Image:
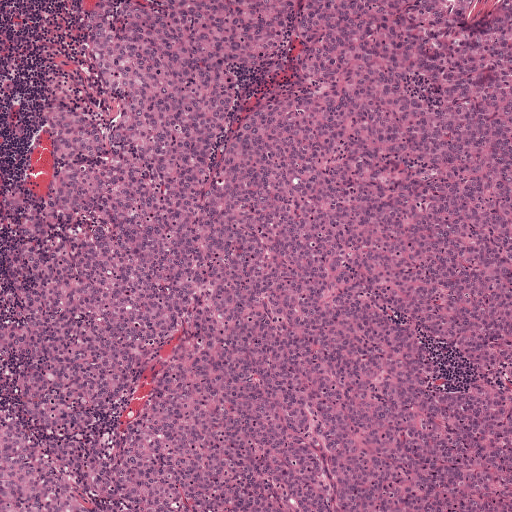
Lymph node section stained with H&E, from a whole-slide image of a breast-cancer sentinel node. Magnification about 5×, about 1 mm across the frame.
Question:
Which parts of this field are metastatic tumour? Answer with the outline of each region, in pixels.
Answer:
Tumour region outline (a closed clockwise path, crop pixels): (97, 0), (511, 0), (511, 511), (0, 511), (0, 265), (9, 276), (0, 200), (4, 184), (29, 183), (44, 203), (47, 99), (113, 116), (86, 59), (84, 12).
Tumour covers about 95% of the frame.